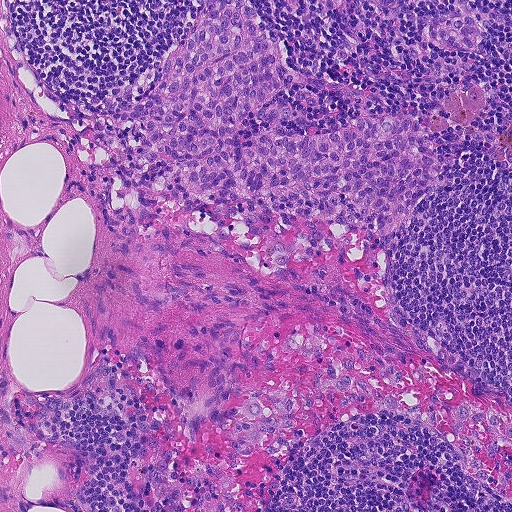
Lymph node section stained with H&E, from a whole-slide image of a breast-cancer sentinel node. Magnification about 10×, about 0.46 mm across the frame.
Tumour region outline (a closed clockwise path, crop pixels): (251, 0), (301, 76), (338, 88), (273, 93), (259, 126), (315, 137), (490, 91), (468, 126), (496, 133), (511, 120), (511, 170), (440, 133), (426, 142), (440, 155), (433, 191), (379, 240), (319, 220), (217, 230), (205, 214), (132, 199), (91, 115), (199, 10).
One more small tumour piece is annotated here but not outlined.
The annotated tumour makes up about 20% of the crop.